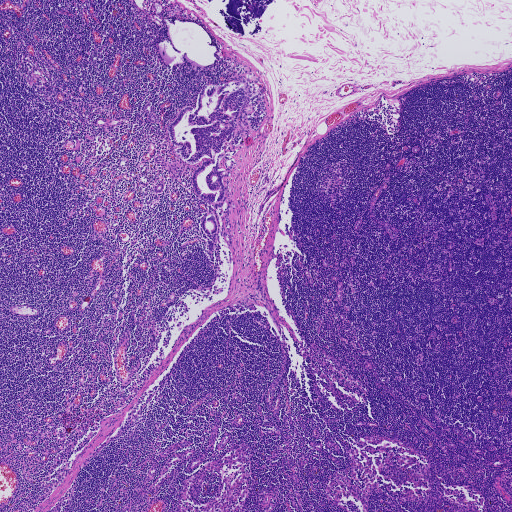
This is a crop of a whole-slide image: an H&E-stained breast-cancer sentinel lymph node section at roughly 2.5× magnification (the crop spans about 1.9 mm).
Outlines of six tumour regions, largest first (closed clockwise paths, crop pixels): region 1: (248, 69), (246, 78), (253, 110), (250, 118), (251, 133), (231, 157), (237, 164), (231, 176), (223, 178), (228, 209), (221, 216), (194, 191), (195, 170), (210, 158), (205, 156), (200, 162), (188, 164), (175, 152), (168, 128), (182, 109), (186, 106), (195, 109), (205, 84), (223, 83); region 2: (213, 212), (218, 224), (218, 229), (214, 252), (211, 253), (209, 251), (207, 241), (208, 240), (212, 241), (213, 236), (206, 234), (202, 226), (203, 217), (206, 214); region 3: (175, 160), (180, 166), (182, 169), (182, 173), (180, 176), (177, 177), (173, 176), (171, 174), (168, 168), (172, 162); region 4: (151, 103), (153, 107), (152, 110), (158, 120), (155, 122), (151, 122), (148, 120), (147, 113), (145, 110), (144, 106), (147, 104); region 5: (225, 232), (230, 235), (232, 239), (232, 244), (230, 248), (224, 241); region 6: (226, 215), (229, 218), (230, 223), (231, 227), (230, 231), (226, 229), (224, 225).
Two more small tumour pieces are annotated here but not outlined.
About 5% of this field is tumour.